Image:
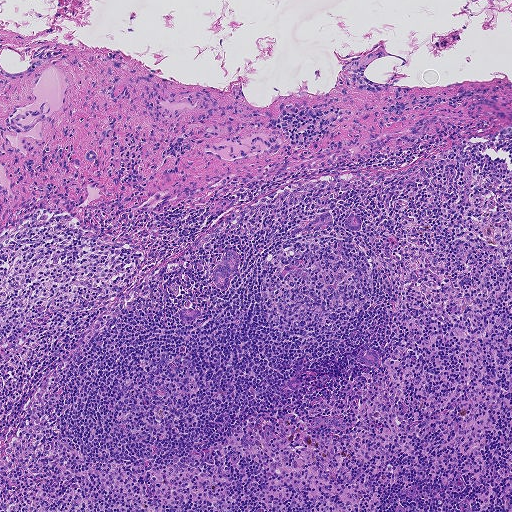
Lymph node section stained with H&E, from a whole-slide image of a breast-cancer sentinel node. Magnification about 5×, about 0.93 mm across the frame.
Question:
Does this lymph node field contain metastatic tumour?
Answer:
Yes.
Five metastatic tumour regions, each outlined as a closed clockwise path in crop pixels (x, y), largest first: region 1: (230, 249), (239, 257), (238, 269), (230, 279), (227, 290), (221, 290), (216, 287), (213, 282), (213, 270), (224, 252); region 2: (324, 213), (331, 214), (332, 220), (331, 226), (320, 231), (290, 233), (297, 227), (303, 226); region 3: (182, 308), (190, 308), (201, 310), (200, 316), (190, 323), (184, 323), (180, 320), (179, 313); region 4: (369, 350), (375, 351), (377, 356), (377, 362), (374, 367), (368, 367), (357, 361); region 5: (354, 214), (360, 218), (361, 224), (361, 230), (355, 231), (344, 226), (344, 220), (348, 215).
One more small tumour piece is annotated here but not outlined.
Under 5% of the image area is annotated as tumour.